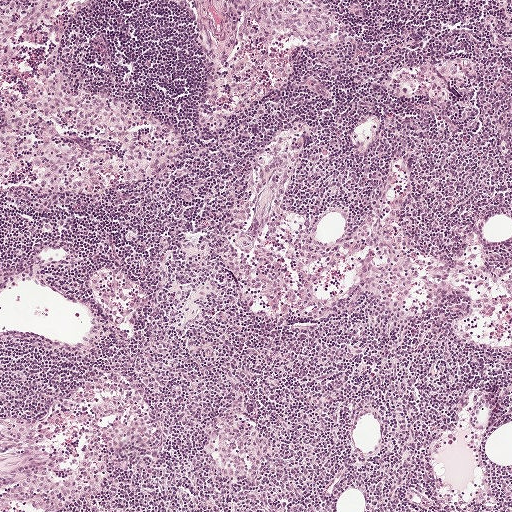
Lymph node section stained with H&E, from a whole-slide image of a breast-cancer sentinel node. Magnification about 5×, about 1 mm across the frame.